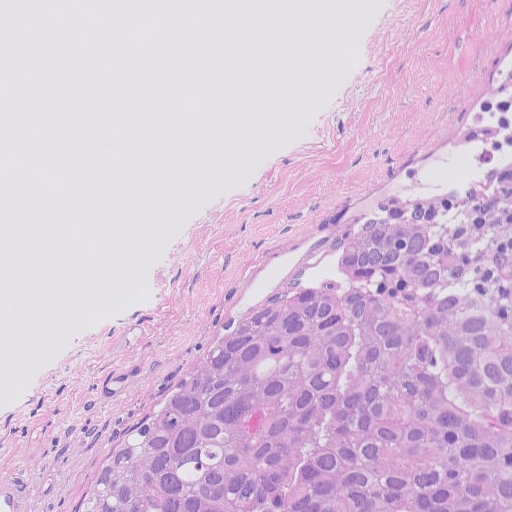
A 0.26-mm field of an H&E-stained sentinel lymph node from a breast-cancer patient (whole-slide image), shown at about 20×.
One metastatic tumour region; its boundary, reduced to 8 corners and listed clockwise: (438, 222), (452, 266), (511, 311), (511, 511), (89, 511), (106, 470), (304, 254), (392, 224).
The annotated tumour makes up about 30% of the crop.